Question: 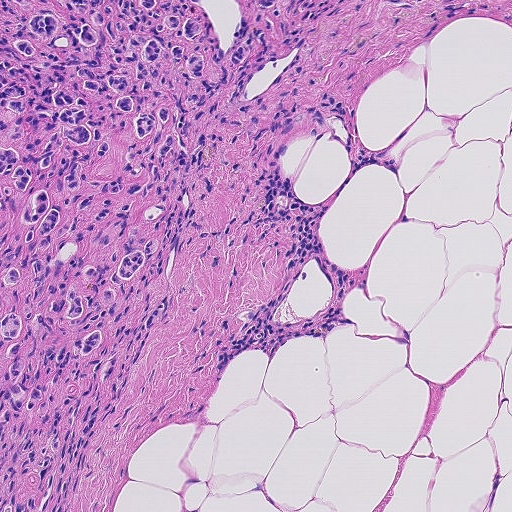
H&E-stained section of a sentinel lymph node (breast cancer), from a whole-slide image, viewed at about 10×: the field is about 0.46 mm across.
About how much of this crop is taken up by metastatic carcinoma?

Choices:
 (A) about 50% or more
 (B) about 10% to 20%
 (C) about 5% or less
 (D) about 25% to 45%
 (E) none: no tumour is outlined

Answer: (D) about 25% to 45%
About 35% of the field is tumour.
One metastatic tumour region; its boundary, reduced to 9 corners and listed clockwise: (0, 0), (358, 0), (242, 91), (210, 133), (183, 196), (169, 317), (88, 447), (68, 508), (0, 511).